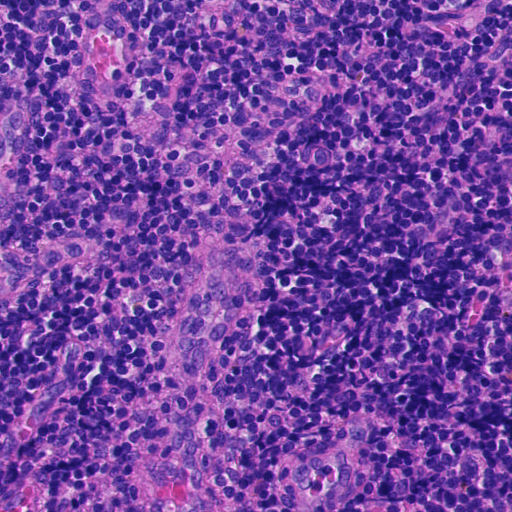
A 0.23-mm field of an H&E-stained sentinel lymph node from a breast-cancer patient (whole-slide image), shown at about 20×.